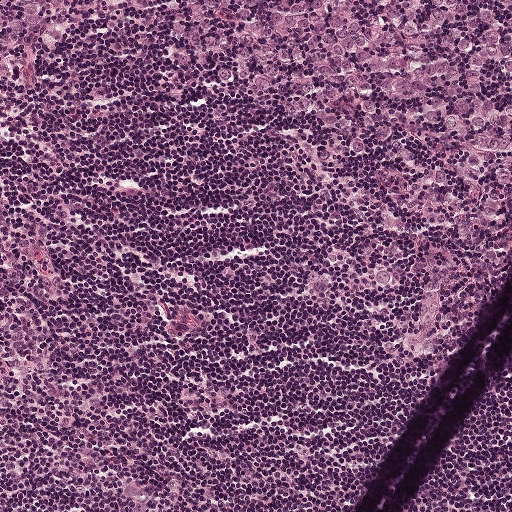
This is a crop of a whole-slide image: an H&E-stained breast-cancer sentinel lymph node section at roughly 10× magnification (the crop spans about 0.5 mm).
This field holds annotated metastatic tumour.
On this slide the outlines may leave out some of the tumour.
The outlined metastatic tumour's edge, as a closed clockwise path of 13 points: (0, 0), (511, 0), (511, 199), (435, 231), (408, 221), (355, 166), (262, 146), (204, 98), (187, 48), (155, 11), (131, 13), (74, 55), (0, 53).
About 25% of the image area is annotated as tumour.